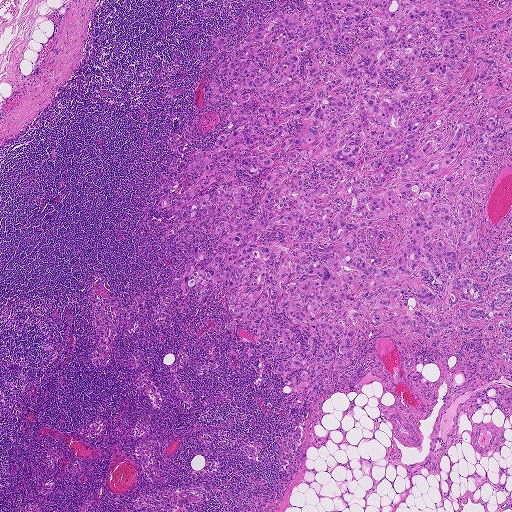
A 1.9-mm field of an H&E-stained sentinel lymph node from a breast-cancer patient (whole-slide image), shown at about 2.5×.
Question: Where is the metastatic tumour in this field?
Answer: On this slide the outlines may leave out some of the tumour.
Metastatic tumour outline, simplified to 20 points and listed clockwise in crop pixels (x, y): (308, 0), (511, 0), (511, 364), (485, 328), (434, 348), (386, 311), (293, 414), (294, 354), (226, 326), (237, 286), (182, 295), (211, 225), (166, 220), (204, 169), (162, 208), (158, 183), (260, 103), (212, 99), (206, 34), (235, 59).
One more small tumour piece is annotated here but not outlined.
About 40% of the image area is annotated as tumour.